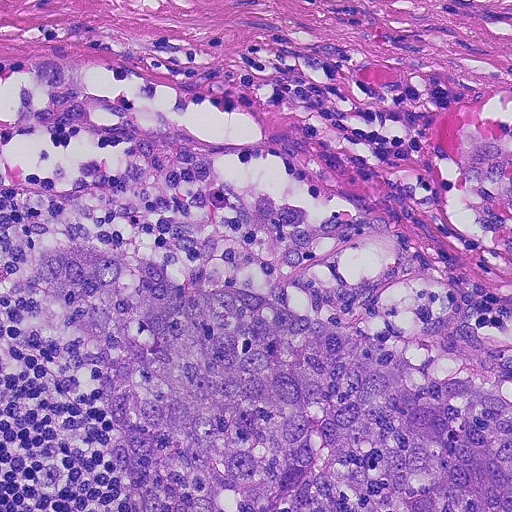
A 0.23-mm field of an H&E-stained sentinel lymph node from a breast-cancer patient (whole-slide image), shown at about 20×.
Tumour region outline (a closed clockwise path, crop pixels): (63, 231), (96, 234), (179, 283), (228, 283), (410, 368), (511, 395), (511, 511), (127, 511), (99, 368), (24, 301), (20, 253).
About 30% of the image area is annotated as tumour.